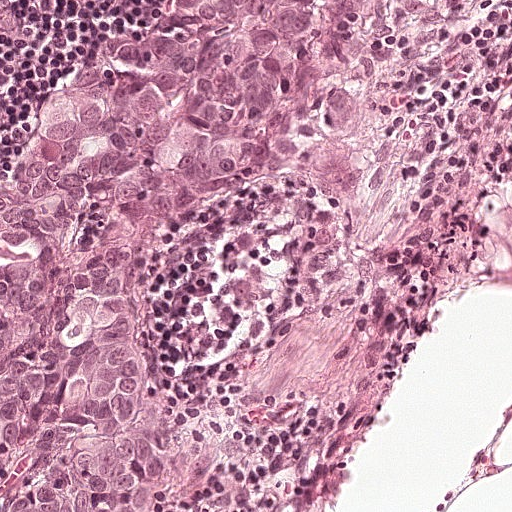
Lymph node section stained with H&E, from a whole-slide image of a breast-cancer sentinel node. Magnification about 20×, about 0.25 mm across the frame.
One metastatic tumour region; its boundary, reduced to 18 corners and listed clockwise: (506, 0), (435, 54), (429, 162), (380, 227), (315, 250), (290, 190), (276, 184), (207, 207), (173, 247), (158, 287), (158, 344), (196, 415), (182, 466), (136, 511), (0, 511), (0, 190), (113, 88), (167, 2).
The annotated tumour makes up about 50% of the crop.